Question: 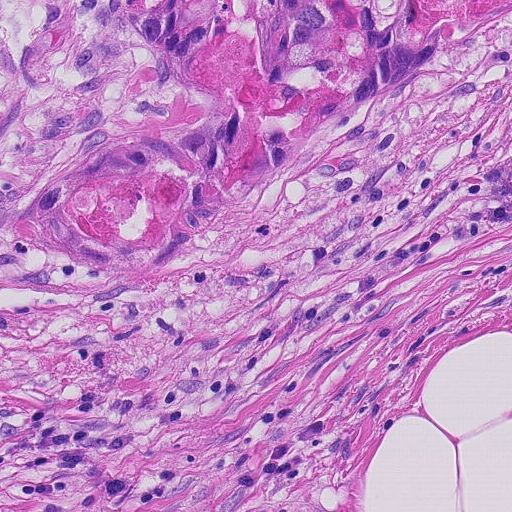
At roughly what magnification is this field shown?

Choices:
 (A) about 40×
 (B) about 10×
 (C) about 5×
 (D) about 2.5×
 (E) about 20×

Answer: (E) about 20×
A 0.23-mm field of an H&E-stained sentinel lymph node from a breast-cancer patient (whole-slide image), shown at about 20×.
One metastatic tumour region; its boundary, reduced to 7 corners and listed clockwise: (0, 0), (511, 0), (511, 17), (424, 73), (202, 263), (110, 293), (0, 286).
About 40% of the image area is annotated as tumour.
Question: 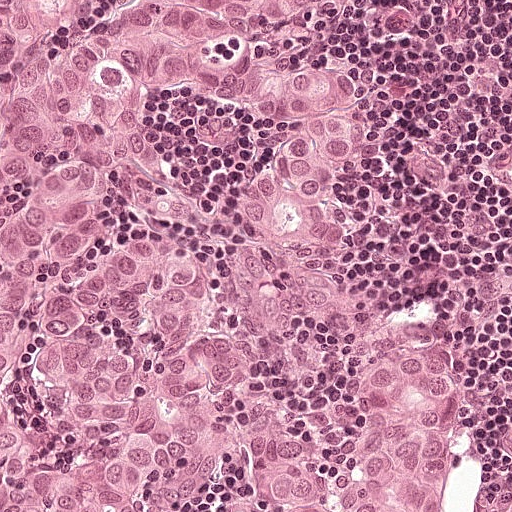
At roughly what magnification is this field shown?

Choices:
 (A) about 40×
 (B) about 2.5×
 (C) about 10×
 (D) about 20×
 (E) about 5×

Answer: (D) about 20×
H&E-stained section of a sentinel lymph node (breast cancer), from a whole-slide image, viewed at about 20×: the field is about 0.25 mm across.
Metastatic tumour is annotated in this field.
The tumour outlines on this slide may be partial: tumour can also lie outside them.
Tumour region outline (a closed clockwise path, crop pixels): (0, 0), (325, 0), (240, 30), (216, 56), (227, 69), (318, 62), (360, 78), (334, 116), (166, 100), (146, 114), (146, 142), (196, 208), (214, 210), (301, 132), (348, 116), (374, 132), (386, 156), (381, 195), (322, 249), (334, 274), (448, 319), (446, 510), (0, 511).
The annotated tumour makes up about 70% of the crop.
Question: 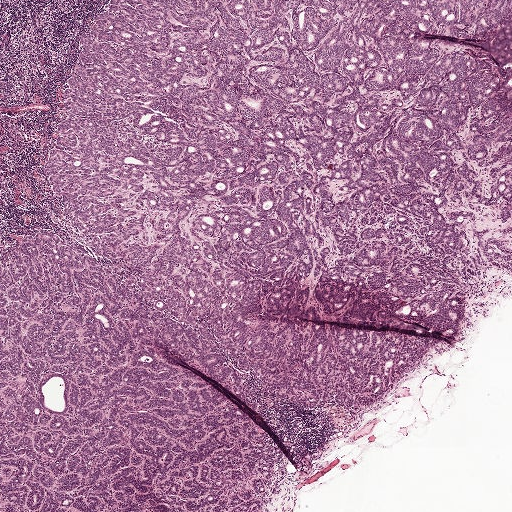
At roughly what magnification is this field shown?

Choices:
 (A) about 40×
 (B) about 10×
 (C) about 5×
 (D) about 2.5×
 (E) about 20×

Answer: (D) about 2.5×
This is a crop of a whole-slide image: an H&E-stained breast-cancer sentinel lymph node section at roughly 2.5× magnification (the crop spans about 2.0 mm).
Tumour region outline (a closed clockwise path, crop pixels): (107, 0), (511, 0), (411, 32), (511, 61), (511, 270), (474, 274), (455, 331), (295, 277), (250, 308), (434, 341), (299, 461), (158, 347), (287, 459), (260, 511), (0, 511), (0, 254), (46, 230), (113, 262), (44, 169), (81, 41).
About 80% of the image area is annotated as tumour.
Question: 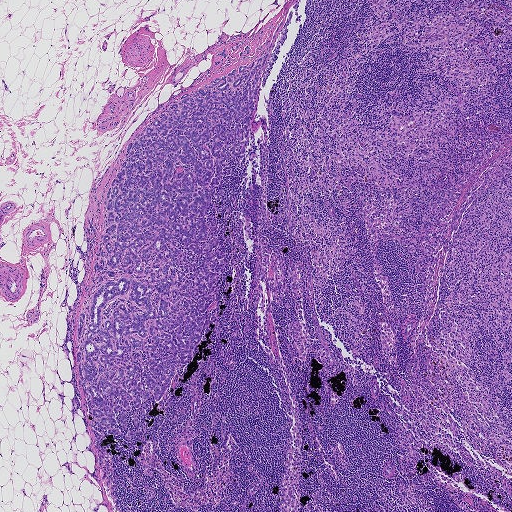
At roughly what magnification is this field shown?

Choices:
 (A) about 10×
 (B) about 2.5×
 (C) about 40×
 (D) about 5×
 (E) about 20×

Answer: (B) about 2.5×
This is a crop of a whole-slide image: an H&E-stained breast-cancer sentinel lymph node section at roughly 2.5× magnification (the crop spans about 1.9 mm).
One metastatic tumour region; its boundary, reduced to 23 corners and listed clockwise: (284, 16), (246, 152), (225, 160), (204, 216), (226, 251), (220, 300), (206, 310), (225, 308), (220, 335), (213, 320), (161, 399), (141, 400), (144, 418), (115, 420), (123, 435), (98, 426), (76, 359), (79, 315), (103, 282), (100, 241), (128, 144), (182, 95), (252, 64).
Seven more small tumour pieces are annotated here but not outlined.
The annotated tumour makes up about 15% of the crop.